Question: 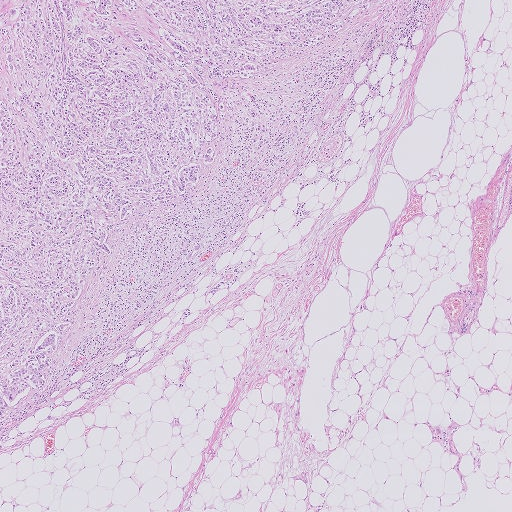
About what magnification does this crop show?

Choices:
 (A) about 20×
 (B) about 5×
 (C) about 40×
 (D) about 10×
 (E) about 2.5×

Answer: (E) about 2.5×
Lymph node section stained with H&E, from a whole-slide image of a breast-cancer sentinel node. Magnification about 2.5×, about 2.0 mm across the frame.
Outlines of two tumour regions, largest first (closed clockwise paths, crop pixels): region 1: (0, 0), (367, 0), (311, 49), (217, 86), (227, 105), (213, 161), (175, 201), (140, 209), (111, 232), (107, 265), (86, 281), (54, 371), (2, 417); region 2: (261, 120), (266, 121), (269, 140), (264, 147), (258, 149), (255, 147), (254, 136), (245, 133), (245, 129), (252, 122).
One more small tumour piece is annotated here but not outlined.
About 25% of the image area is annotated as tumour.